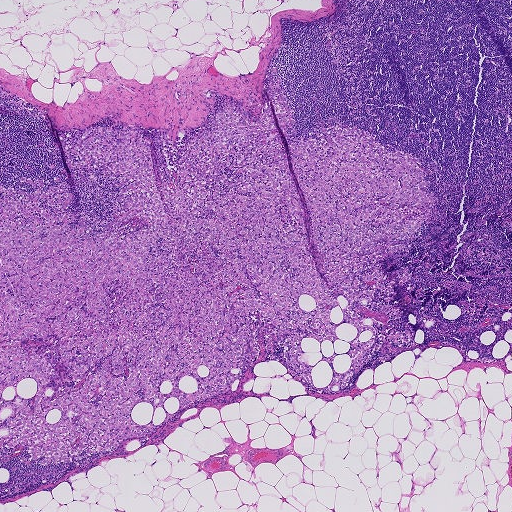
Lymph node section stained with H&E, from a whole-slide image of a breast-cancer sentinel node. Magnification about 2.5×, about 1.9 mm across the frame.
The outlined metastatic tumour's edge, as a closed clockwise path of 20 points: (274, 65), (287, 142), (336, 125), (419, 160), (436, 202), (365, 270), (410, 277), (358, 306), (346, 386), (261, 332), (229, 389), (57, 463), (0, 446), (0, 185), (60, 186), (100, 233), (131, 210), (75, 139), (140, 129), (174, 191).
About 40% of the image area is annotated as tumour.